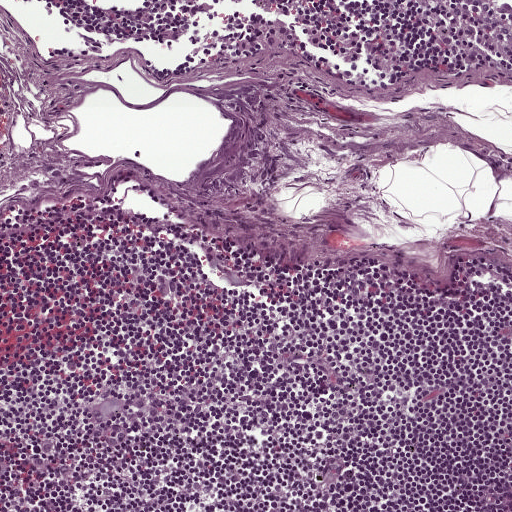
H&E-stained section of a sentinel lymph node (breast cancer), from a whole-slide image, viewed at about 10×: the field is about 0.5 mm across.
Two metastatic tumour regions, each outlined as a closed clockwise path in crop pixels (x, y), largest first: region 1: (132, 396), (156, 404), (161, 413), (156, 422), (142, 410), (122, 409), (114, 418), (94, 425), (83, 420), (89, 409), (102, 403), (115, 398); region 2: (210, 241), (227, 256), (234, 266), (247, 272), (254, 282), (245, 290), (233, 288), (220, 280), (202, 258), (199, 246).
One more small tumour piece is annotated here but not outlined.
Under 5% of the image area is annotated as tumour.